Question: 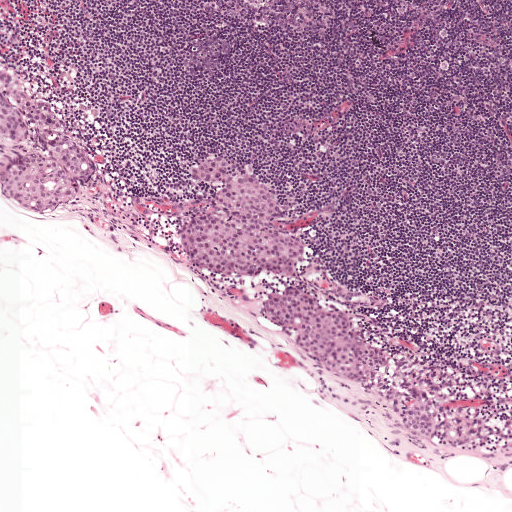
At roughly what magnification is this field shown?

Choices:
 (A) about 10×
 (B) about 20×
 (C) about 5×
 (D) about 40×
 (E) about 2.5×

Answer: (C) about 5×
A 1-mm field of an H&E-stained sentinel lymph node from a breast-cancer patient (whole-slide image), shown at about 5×.
Four metastatic tumour regions, each outlined as a closed clockwise path in crop pixels (x, y), largest first: region 1: (211, 147), (237, 155), (275, 192), (301, 236), (304, 249), (297, 272), (274, 283), (209, 274), (188, 259), (180, 222), (190, 214), (213, 210), (217, 183), (192, 182), (186, 171), (189, 158), (198, 150); region 2: (0, 69), (44, 98), (63, 131), (85, 145), (95, 167), (92, 179), (80, 183), (70, 206), (45, 212), (33, 211), (9, 202), (0, 195), (0, 168), (33, 155), (48, 154), (35, 134), (20, 120), (23, 140), (2, 140); region 3: (298, 286), (323, 295), (356, 318), (387, 346), (392, 358), (386, 370), (366, 385), (354, 384), (308, 360), (261, 314), (260, 302), (270, 293); region 4: (424, 403), (435, 407), (440, 418), (438, 432), (429, 441), (416, 443), (405, 438), (400, 425), (403, 412), (412, 404).
Tumour covers about 10% of the frame.